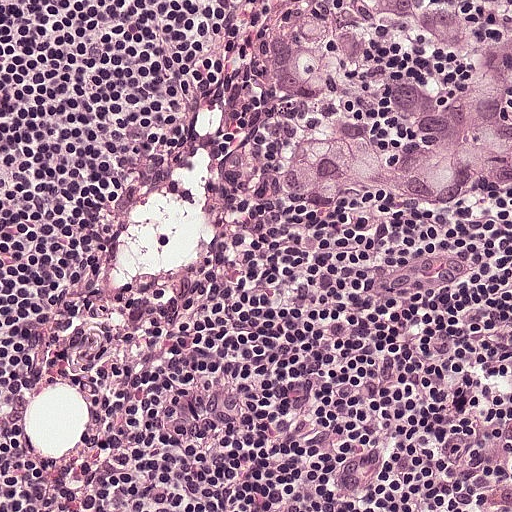
This is a crop of a whole-slide image: an H&E-stained breast-cancer sentinel lymph node section at roughly 20× magnification (the crop spans about 0.25 mm).
One metastatic tumour region; its boundary, reduced to 13 corners and listed clockwise: (302, 0), (473, 0), (480, 23), (511, 24), (511, 188), (442, 200), (384, 188), (332, 200), (286, 182), (294, 110), (258, 42), (258, 32), (278, 16).
About 15% of the image area is annotated as tumour.